This is a crop of a whole-slide image: an H&E-stained breast-cancer sentinel lymph node section at roughly 10× magnification (the crop spans about 0.46 mm).
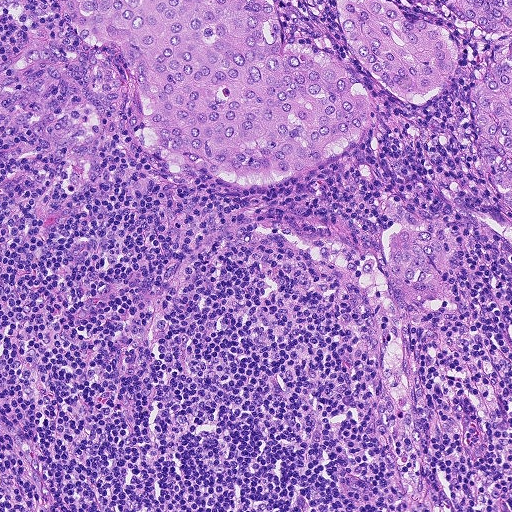
Question: Is any metastatic breast cancer visible in this crop?
Answer: Yes.
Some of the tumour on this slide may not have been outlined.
Outlines of three tumour regions, largest first (closed clockwise paths, crop pixels): region 1: (60, 0), (273, 0), (279, 45), (303, 44), (346, 67), (364, 91), (369, 122), (350, 146), (299, 182), (236, 187), (193, 172), (184, 185), (132, 130), (133, 83), (122, 54), (80, 43); region 2: (337, 0), (386, 0), (399, 8), (407, 22), (436, 22), (450, 30), (457, 44), (456, 58), (445, 87), (435, 100), (422, 106), (407, 104), (360, 65), (344, 38); region 3: (394, 221), (425, 226), (438, 234), (440, 249), (438, 265), (430, 278), (416, 283), (402, 278), (384, 252), (388, 237).
One more annotated tumour region covers under 5% of the frame and lies mostly in its top right.
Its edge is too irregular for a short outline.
The annotated tumour makes up about 20% of the crop.